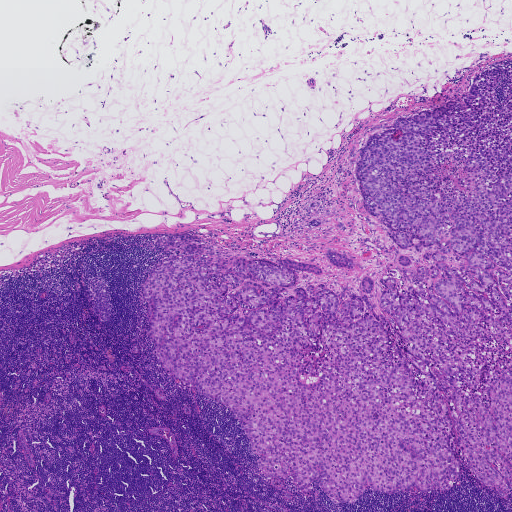
Lymph node section stained with H&E, from a whole-slide image of a breast-cancer sentinel node. Magnification about 2.5×, about 1.9 mm across the frame.
Boundaries of two metastatic tumour regions, simplified and listed clockwise, largest first: region 1: (500, 67), (511, 488), (486, 488), (457, 453), (460, 487), (339, 503), (266, 477), (232, 412), (164, 371), (140, 293), (183, 253), (163, 238), (193, 230), (218, 258), (321, 268), (295, 270), (287, 295), (361, 296), (370, 277), (390, 316), (383, 273), (430, 260), (366, 211), (351, 149); region 2: (328, 250), (337, 251), (353, 260), (355, 264), (354, 268), (349, 269), (332, 265), (326, 258), (325, 254).
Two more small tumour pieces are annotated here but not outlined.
About 35% of the image area is annotated as tumour.